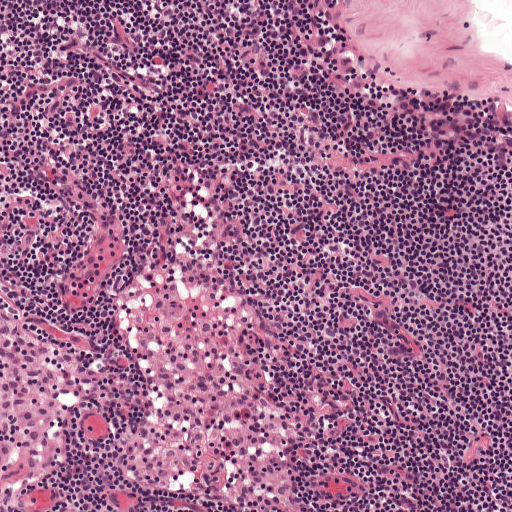
A 0.5-mm field of an H&E-stained sentinel lymph node from a breast-cancer patient (whole-slide image), shown at about 10×.